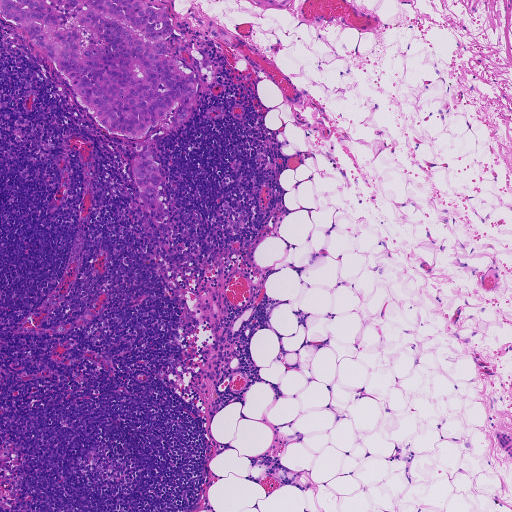
Lymph node section stained with H&E, from a whole-slide image of a breast-cancer sentinel node. Magnification about 5×, about 0.93 mm across the frame.
Two metastatic tumour regions, each outlined as a closed clockwise path in crop pixels (x, y), largest first: region 1: (0, 0), (140, 0), (165, 8), (174, 28), (162, 56), (175, 58), (178, 67), (193, 73), (195, 90), (190, 114), (172, 128), (173, 113), (166, 116), (142, 138), (106, 132), (46, 57), (2, 14); region 2: (148, 150), (159, 165), (162, 178), (154, 196), (158, 201), (163, 204), (164, 210), (156, 212), (145, 207), (132, 168), (141, 152).
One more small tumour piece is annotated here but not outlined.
About 5% of this field is tumour.